Question: 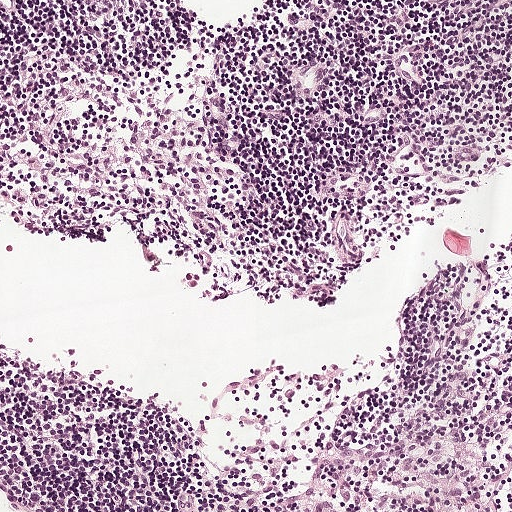
About what magnification does this crop show?

Choices:
 (A) about 5×
 (B) about 2.5×
 (C) about 20×
 (D) about 10×
 (E) about 40×

Answer: (D) about 10×
This is a crop of a whole-slide image: an H&E-stained breast-cancer sentinel lymph node section at roughly 10× magnification (the crop spans about 0.5 mm).